Image:
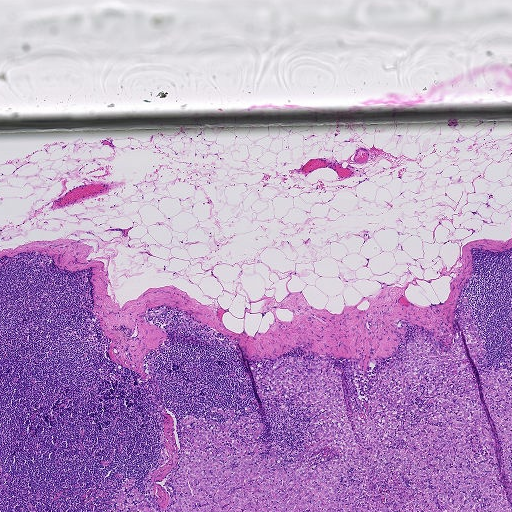
H&E-stained section of a sentinel lymph node (breast cancer), from a whole-slide image, viewed at about 2.5×: the field is about 1.9 mm across.
Question:
Which parts of this field are metastatic tumour?
Answer:
Two metastatic tumour regions, each outlined as a closed clockwise path in crop pixels (x, y), largest first: region 1: (465, 295), (485, 342), (478, 372), (510, 369), (511, 511), (165, 511), (187, 416), (252, 416), (263, 457), (282, 465), (322, 440), (310, 407), (259, 397), (280, 359), (333, 360), (351, 418), (365, 421), (378, 375), (407, 358), (399, 349), (427, 336), (449, 350); region 2: (132, 477), (135, 478), (133, 486), (127, 491), (127, 489), (125, 487), (123, 490), (127, 498), (135, 496), (130, 494), (130, 491), (132, 490), (137, 490), (143, 496), (149, 506), (154, 507), (159, 511), (130, 511), (129, 510), (130, 507), (129, 505), (126, 505), (124, 508), (122, 509), (117, 508), (115, 505), (115, 500), (120, 490), (121, 484), (122, 481).
About 15% of the image area is annotated as tumour.